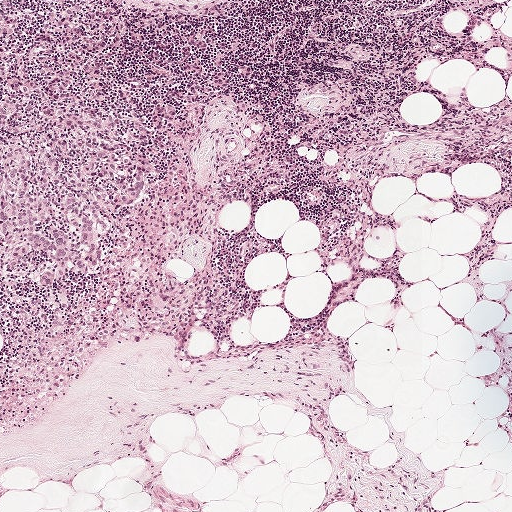
This is a crop of a whole-slide image: an H&E-stained breast-cancer sentinel lymph node section at roughly 5× magnification (the crop spans about 1 mm).
Question: Trace the edge of each tumour region in this crop, as (x, y) pixel points.
Answer: One metastatic tumour region; its boundary, reduced to 18 corners and listed clockwise: (0, 0), (120, 0), (128, 40), (105, 95), (124, 122), (121, 140), (135, 146), (138, 170), (147, 158), (148, 185), (137, 201), (114, 207), (98, 268), (84, 271), (77, 258), (54, 288), (7, 278), (0, 269).
About 15% of this field is tumour.